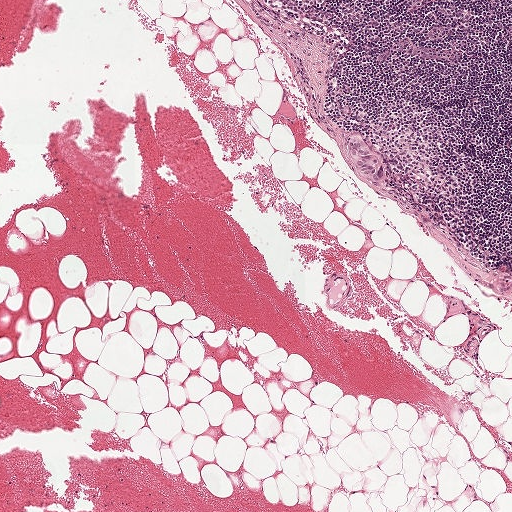
Lymph node section stained with H&E, from a whole-slide image of a breast-cancer sentinel node. Magnification about 5×, about 1 mm across the frame.
Question: Is any metastatic breast cancer visible in this crop?
Answer: Yes.
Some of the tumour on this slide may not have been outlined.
Metastatic tumour outline, simplified to 11 points and listed clockwise in crop pixels (x, y): (355, 131), (364, 134), (381, 156), (384, 165), (384, 173), (381, 182), (370, 181), (353, 170), (350, 158), (345, 149), (346, 137).
Under 5% of the image area is annotated as tumour.

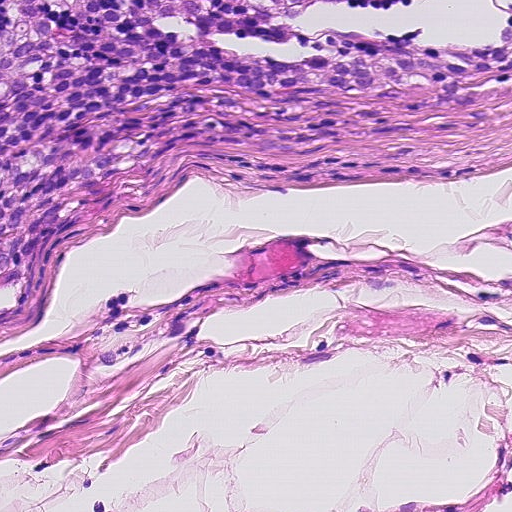
Lymph node section stained with H&E, from a whole-slide image of a breast-cancer sentinel node. Magnification about 20×, about 0.23 mm across the frame.
Question: Is any metastatic breast cancer visible in this crop?
Answer: Yes.
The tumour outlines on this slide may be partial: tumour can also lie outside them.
Tumour region outline (a closed clockwise path, crop pixels): (0, 0), (362, 0), (336, 38), (430, 38), (511, 23), (511, 117), (396, 145), (172, 162), (58, 259), (29, 328), (0, 347).
About 35% of the image area is annotated as tumour.

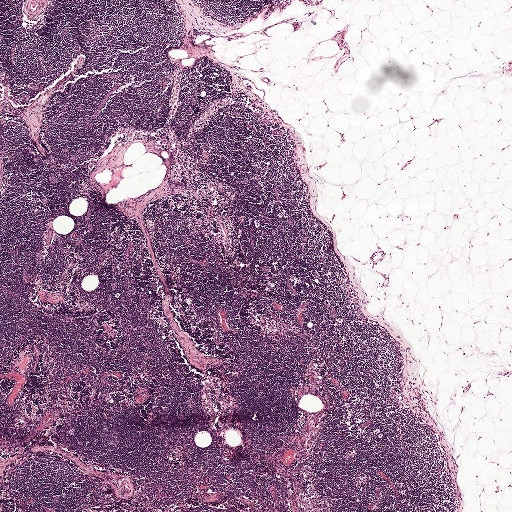
Lymph node section stained with H&E, from a whole-slide image of a breast-cancer sentinel node. Magnification about 2.5×, about 2.0 mm across the frame.
Question: Is any metastatic breast cancer visible in this crop?
Answer: No: no metastatic tumour is outlined anywhere in this field.

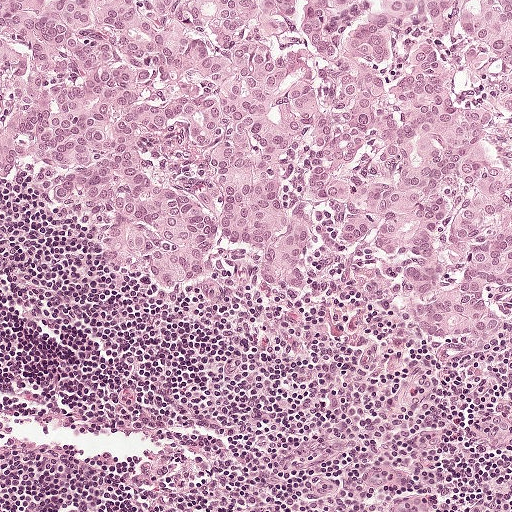
Lymph node section stained with H&E, from a whole-slide image of a breast-cancer sentinel node. Magnification about 10×, about 0.5 mm across the frame.
Question: Is any metastatic breast cancer visible in this crop?
Answer: Yes.
Metastatic tumour outline, simplified to 14 points and listed clockwise in crop pixels (x, y): (0, 0), (511, 0), (511, 344), (468, 350), (425, 341), (362, 254), (320, 298), (270, 302), (248, 266), (222, 293), (157, 294), (74, 240), (45, 202), (0, 186).
About 55% of this field is tumour.